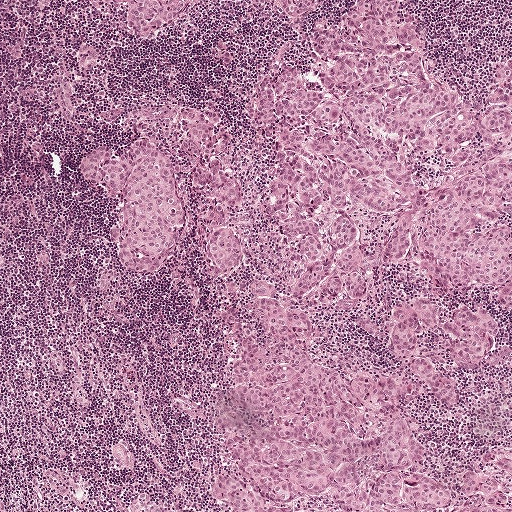
Lymph node section stained with H&E, from a whole-slide image of a breast-cancer sentinel node. Magnification about 5×, about 1 mm across the frame.
Question: Which parts of this field are metastatic tumour?
Answer: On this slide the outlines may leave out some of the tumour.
Boundaries of three metastatic tumour regions, simplified and listed clockwise, largest first: region 1: (359, 0), (405, 0), (471, 110), (510, 58), (511, 511), (230, 511), (209, 497), (231, 356), (205, 239), (124, 275), (83, 153), (118, 158), (134, 107), (213, 112), (246, 236), (264, 220), (254, 102); region 2: (108, 0), (194, 0), (184, 14), (172, 21), (149, 41), (134, 40), (126, 38), (123, 32), (126, 26), (126, 12); region 3: (268, 0), (323, 0), (319, 9), (310, 18), (303, 21), (290, 21), (281, 21), (272, 16).
The annotated tumour makes up about 55% of the crop.